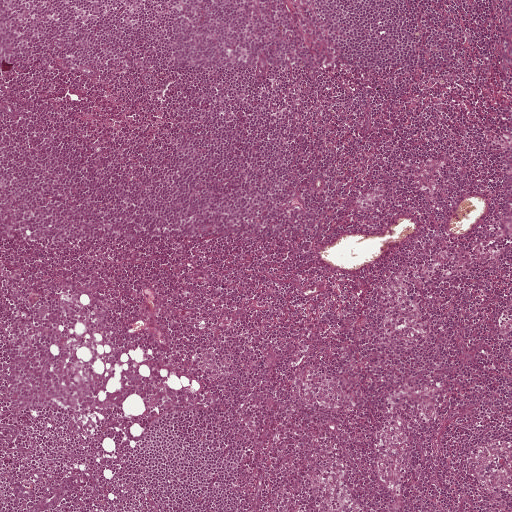
H&E-stained section of a sentinel lymph node (breast cancer), from a whole-slide image, viewed at about 5×: the field is about 1 mm across.